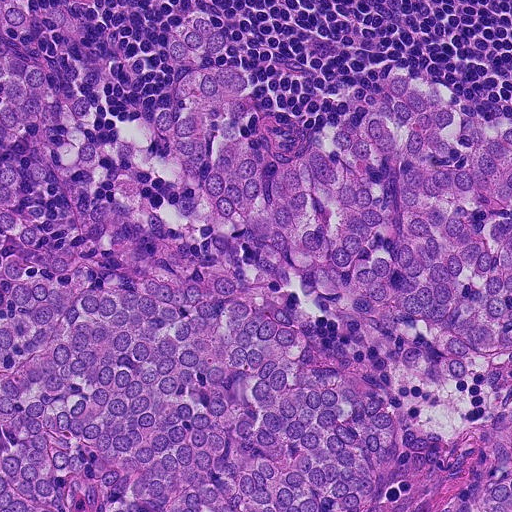
A 0.23-mm field of an H&E-stained sentinel lymph node from a breast-cancer patient (whole-slide image), shown at about 20×.
Question: Where is the metastatic tumour in this field? Give each region's outline as (x, y) pixel points.
Answer: One metastatic tumour region; its boundary, reduced to 18 corners and listed clockwise: (0, 0), (68, 0), (110, 71), (114, 126), (140, 136), (176, 60), (160, 38), (174, 12), (201, 4), (222, 21), (254, 86), (321, 141), (360, 92), (390, 76), (421, 74), (511, 120), (511, 511), (0, 511).
About 85% of the image area is annotated as tumour.